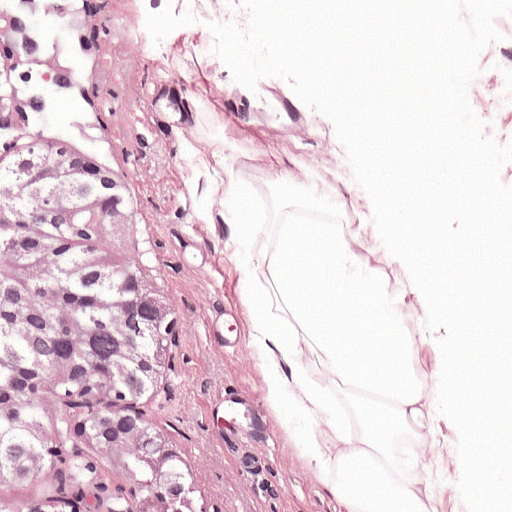
H&E-stained section of a sentinel lymph node (breast cancer), from a whole-slide image, viewed at about 20×: the field is about 0.25 mm across.
One metastatic tumour region; its boundary, reduced to 7 corners and listed clockwise: (24, 132), (98, 150), (180, 304), (172, 420), (187, 511), (0, 511), (0, 158).
Tumour covers about 25% of the frame.